A 0.93-mm field of an H&E-stained sentinel lymph node from a breast-cancer patient (whole-slide image), shown at about 5×.
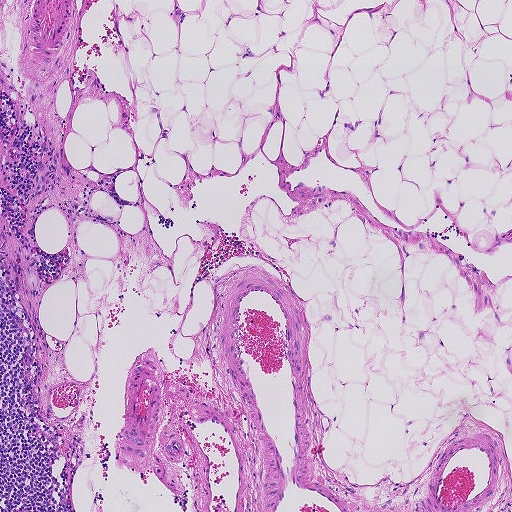
Question: Is any metastatic breast cancer visible in this crop?
Answer: No. No metastatic tumour is outlined in this field.